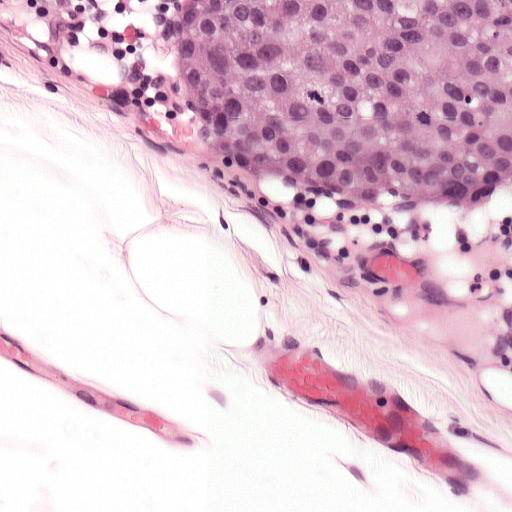
This is a crop of a whole-slide image: an H&E-stained breast-cancer sentinel lymph node section at roughly 20× magnification (the crop spans about 0.25 mm).
Boundaries of two metastatic tumour regions, simplified and listed clockwise, largest first: region 1: (174, 0), (511, 0), (511, 229), (288, 198), (205, 138), (182, 90); region 2: (511, 293), (511, 378), (496, 360), (494, 310).
About 25% of this field is tumour.